Image:
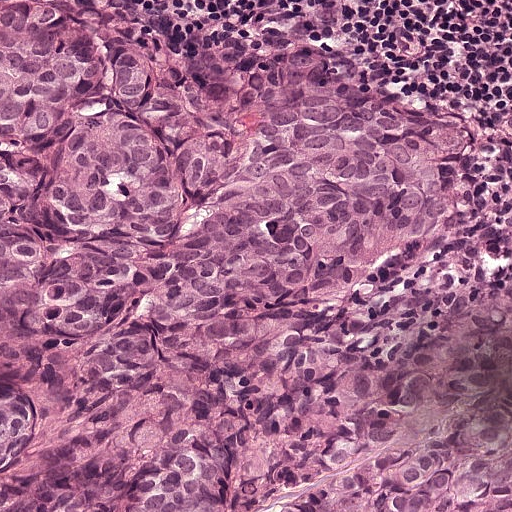
A 0.25-mm field of an H&E-stained sentinel lymph node from a breast-cancer patient (whole-slide image), shown at about 20×.
Question:
Show where the tumour is in this image.
Answer:
Metastatic tumour outline, simplified to 17 points and listed clockwise in crop pixels (x, y): (0, 0), (184, 0), (263, 50), (296, 62), (310, 50), (327, 56), (448, 118), (472, 157), (455, 171), (432, 229), (346, 293), (344, 350), (406, 351), (450, 323), (511, 256), (511, 511), (0, 511).
About 85% of the image area is annotated as tumour.